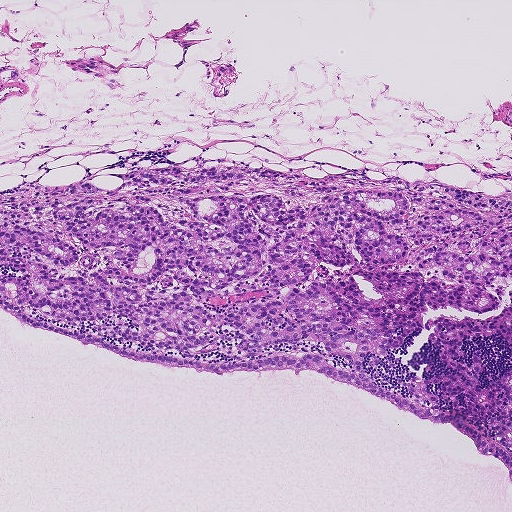
A 0.93-mm field of an H&E-stained sentinel lymph node from a breast-cancer patient (whole-slide image), shown at about 5×.
Question: Does this lymph node field contain metastatic tumour?
Answer: Yes.
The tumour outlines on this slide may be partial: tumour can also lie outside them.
Metastatic tumour outline, simplified to 20 points and listed clockwise in crop pixels (x, y): (241, 164), (349, 187), (456, 185), (506, 200), (511, 482), (505, 464), (447, 423), (346, 382), (306, 370), (212, 375), (140, 363), (0, 308), (0, 207), (13, 208), (4, 202), (11, 195), (115, 186), (122, 180), (109, 174), (151, 168).
The annotated tumour makes up about 40% of the crop.